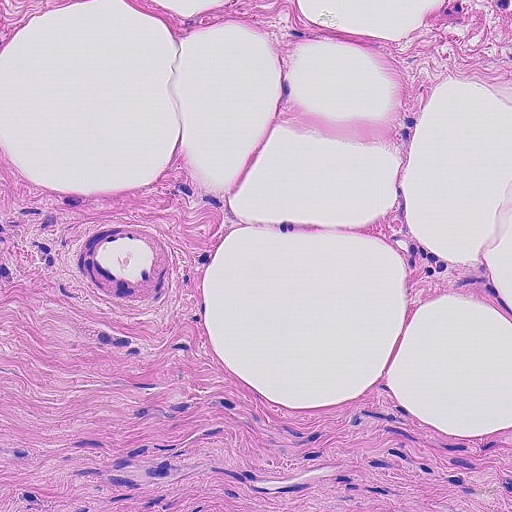
H&E-stained section of a sentinel lymph node (breast cancer), from a whole-slide image, viewed at about 20×: the field is about 0.23 mm across.
Metastatic tumour outline, simplified to 13 points and listed clockwise in crop pixels (x, y): (0, 190), (40, 222), (122, 211), (162, 226), (187, 258), (183, 341), (236, 408), (315, 419), (354, 404), (385, 423), (508, 453), (511, 511), (0, 511).
The annotated tumour makes up about 30% of the crop.